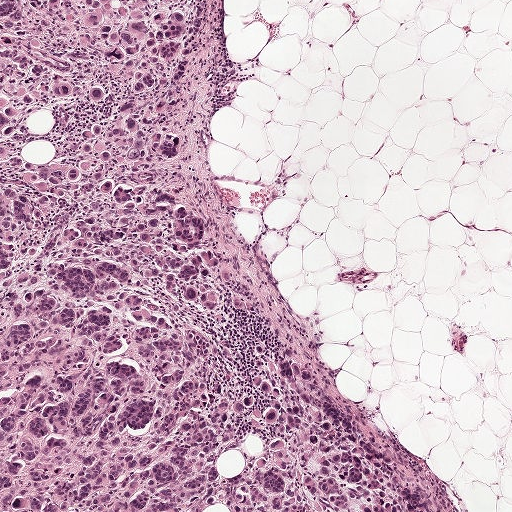
A 1-mm field of an H&E-stained sentinel lymph node from a breast-cancer patient (whole-slide image), shown at about 5×.
One metastatic tumour region; its boundary, reduced to 12 corners and listed clockwise: (0, 0), (214, 0), (171, 117), (184, 152), (148, 176), (205, 217), (291, 353), (407, 462), (440, 511), (232, 511), (218, 504), (0, 511).
About 50% of the image area is annotated as tumour.